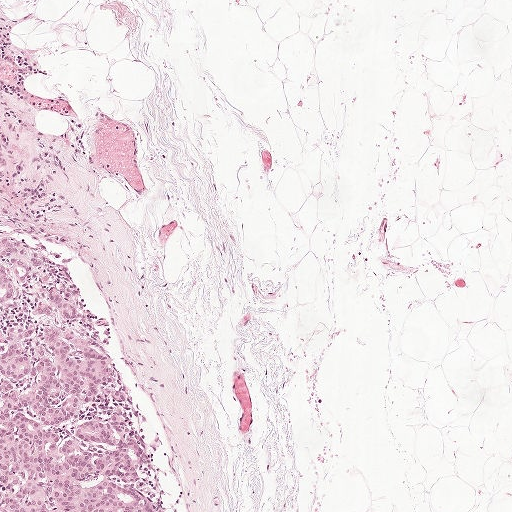
A 1-mm field of an H&E-stained sentinel lymph node from a breast-cancer patient (whole-slide image), shown at about 5×.
The outlined metastatic tumour's edge, as a closed clockwise path of 11 points: (0, 233), (62, 258), (54, 263), (67, 273), (104, 357), (120, 375), (128, 423), (153, 461), (136, 487), (154, 511), (0, 511).
About 10% of this field is tumour.